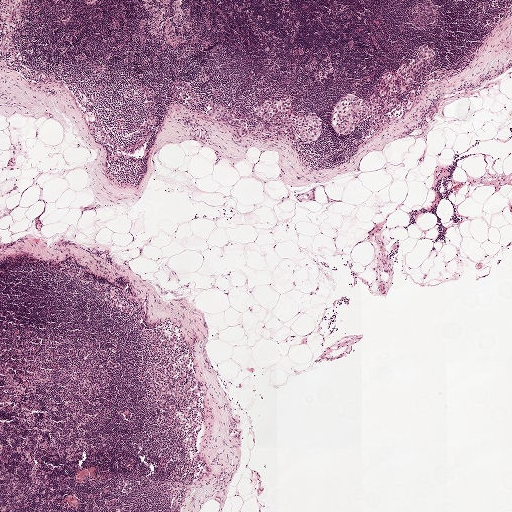
A 2.0-mm field of an H&E-stained sentinel lymph node from a breast-cancer patient (whole-slide image), shown at about 2.5×.
Boundaries of three metastatic tumour regions, simplified and listed clockwise, largest first: region 1: (423, 42), (430, 43), (436, 48), (436, 55), (414, 82), (401, 91), (393, 110), (394, 117), (380, 130), (370, 130), (371, 122), (368, 116), (347, 135), (340, 135), (333, 132), (331, 119), (340, 96), (350, 92), (363, 99), (372, 96), (383, 73), (398, 69), (416, 55); region 2: (270, 96), (281, 96), (293, 100), (296, 113), (312, 112), (321, 117), (321, 131), (314, 143), (307, 144), (301, 142), (296, 144), (291, 144), (283, 128), (268, 141), (263, 142), (259, 139), (256, 132), (255, 109); region 3: (221, 102), (236, 112), (249, 112), (249, 117), (245, 119), (249, 126), (249, 134), (238, 135), (230, 126), (207, 115), (205, 112), (207, 108).
Under 5% of this field is tumour.